Question: 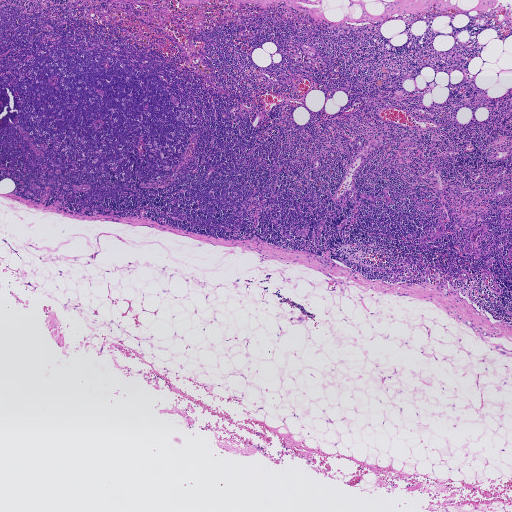
Which magnification is this H&E lymph node field most likely shown at?

Choices:
 (A) about 10×
 (B) about 5×
 (C) about 2.5×
 (D) about 40×
 (E) about 20×

Answer: (C) about 2.5×
A 1.9-mm field of an H&E-stained sentinel lymph node from a breast-cancer patient (whole-slide image), shown at about 2.5×.